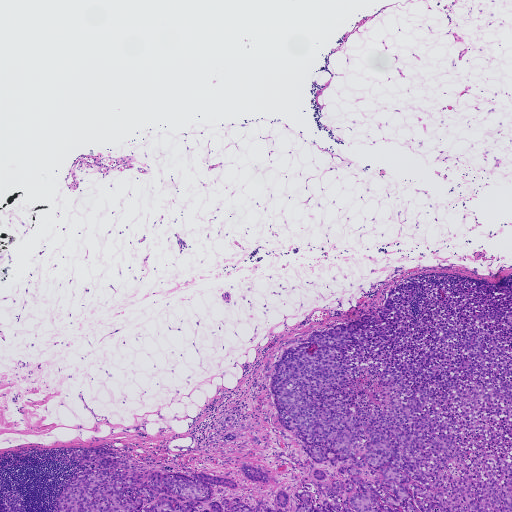
This is a crop of a whole-slide image: an H&E-stained breast-cancer sentinel lymph node section at roughly 2.5× magnification (the crop spans about 1.9 mm).
Outlines of three tumour regions, largest first (closed clockwise paths, crop pixels): region 1: (461, 281), (496, 291), (511, 281), (511, 511), (295, 511), (298, 487), (320, 480), (315, 470), (326, 472), (322, 482), (345, 474), (341, 463), (313, 461), (281, 425), (264, 378), (268, 360), (273, 364), (290, 339), (371, 314), (402, 283), (419, 284), (415, 317), (426, 285), (455, 294); region 2: (108, 444), (133, 472), (208, 474), (236, 482), (234, 489), (210, 484), (212, 497), (197, 507), (202, 509), (234, 498), (256, 510), (276, 510), (280, 489), (288, 496), (283, 511), (56, 511), (55, 507), (70, 480), (98, 467), (81, 464), (78, 452); region 3: (243, 464), (252, 465), (268, 474), (270, 478), (269, 482), (264, 483), (247, 479), (241, 472), (240, 468).
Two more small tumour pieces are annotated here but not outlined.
About 20% of this field is tumour.